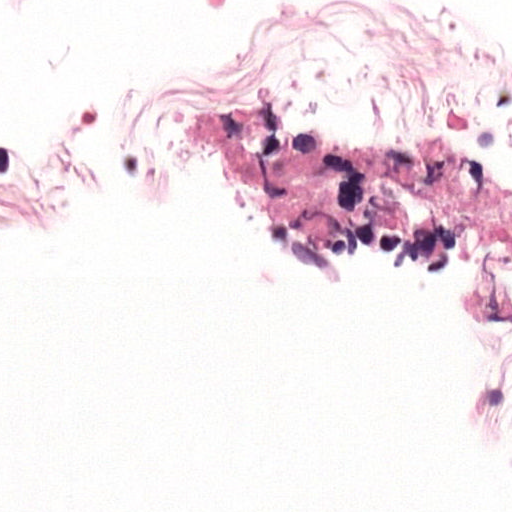
A 0.12-mm field of an H&E-stained sentinel lymph node from a breast-cancer patient (whole-slide image), shown at about 40×.
One metastatic tumour region; its boundary, reduced to 6 corners and listed clockwise: (286, 91), (499, 160), (475, 263), (371, 293), (245, 248), (167, 94).
Tumour covers about 15% of the frame.